Question: 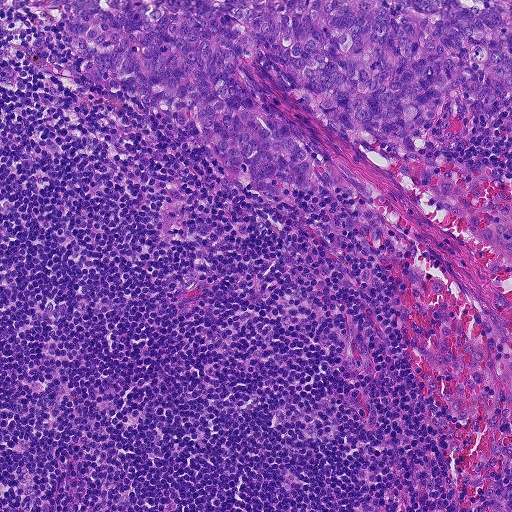
This is a crop of a whole-slide image: an H&E-stained breast-cancer sentinel lymph node section at roughly 10× magnification (the crop spans about 0.46 mm).
About how much of this crop is taken up by metastatic carcinoma?

Choices:
 (A) about 50% or more
 (B) about 5% or less
 (C) about 10% to 20%
 (D) none: no tumour is outlined
 (E) about 25% to 45%

Answer: (E) about 25% to 45%
About 25% of the field is tumour.
Metastatic tumour outline, simplified to 24 points and listed clockwise in crop pixels (x, y): (511, 0), (511, 97), (450, 118), (449, 140), (438, 145), (391, 150), (342, 136), (262, 71), (236, 65), (364, 188), (352, 200), (328, 183), (298, 190), (277, 183), (284, 200), (274, 202), (236, 182), (214, 147), (188, 147), (200, 120), (182, 127), (87, 79), (62, 13), (40, 3).